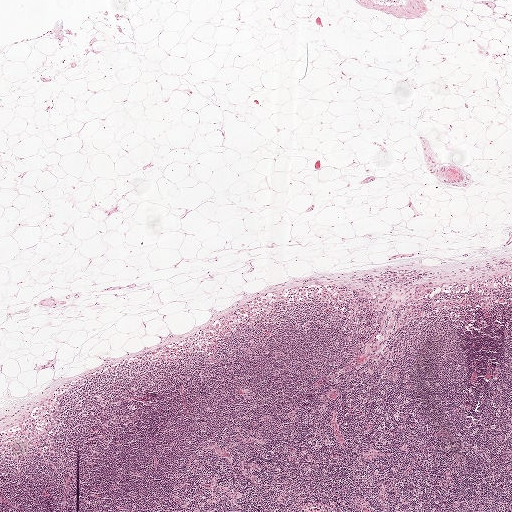
H&E-stained section of a sentinel lymph node (breast cancer), from a whole-slide image, viewed at about 2.5×: the field is about 2.0 mm across.
Outlines of two tumour regions, largest first (closed clockwise paths, crop pixels): region 1: (433, 283), (434, 288), (431, 293), (416, 300), (411, 305), (402, 308), (407, 296), (414, 292), (416, 288), (424, 284); region 2: (386, 291), (389, 292), (390, 292), (390, 298), (387, 299), (381, 308), (378, 309), (373, 309), (372, 306), (373, 303), (373, 294), (374, 293), (377, 292), (382, 294).
The annotated tumour makes up under 5% of the crop.